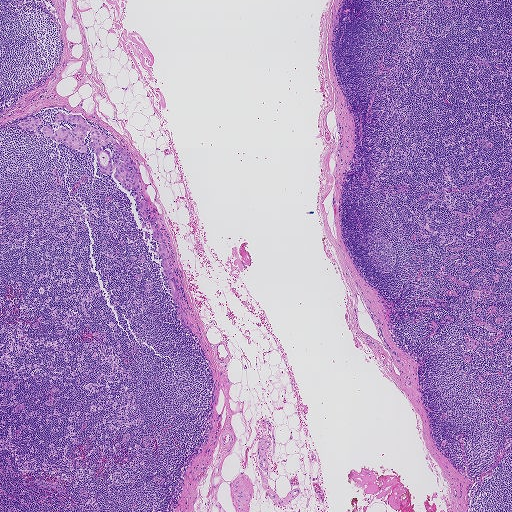
Lymph node section stained with H&E, from a whole-slide image of a breast-cancer sentinel node. Magnification about 2.5×, about 1.9 mm across the frame.
Metastatic tumour outline, simplified to 40 points and listed clockwise in crop pixels (x, y): (60, 110), (80, 115), (91, 128), (95, 125), (102, 135), (111, 135), (133, 160), (141, 200), (147, 200), (151, 216), (158, 217), (155, 228), (163, 238), (192, 332), (177, 316), (150, 217), (146, 223), (139, 217), (132, 196), (135, 190), (123, 188), (114, 169), (108, 175), (101, 172), (87, 146), (93, 140), (91, 131), (83, 138), (83, 152), (48, 138), (42, 126), (37, 127), (40, 133), (17, 124), (29, 117), (53, 126), (54, 134), (57, 128), (76, 125), (55, 122).
The annotated tumour makes up under 5% of the crop.